Question: 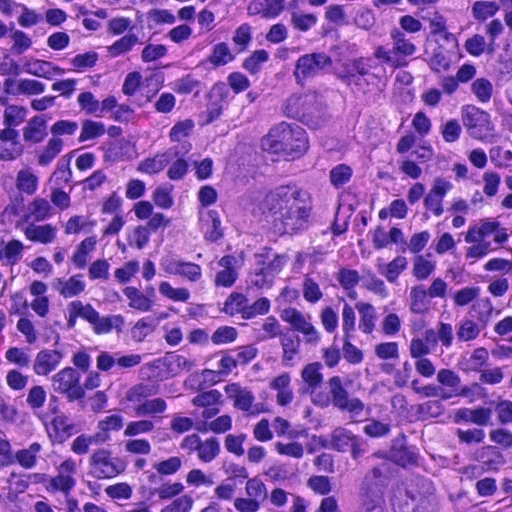
Which magnification is this H&E lymph node field most likely shown at?

Choices:
 (A) about 20×
 (B) about 10×
 (C) about 40×
 (D) about 2.5×
 (E) about 5×

Answer: (C) about 40×
Lymph node section stained with H&E, from a whole-slide image of a breast-cancer sentinel node. Magnification about 40×, about 0.12 mm across the frame.
Three metastatic tumour regions, each outlined as a closed clockwise path in crop pixels (x, y), largest first: region 1: (318, 72), (354, 74), (392, 88), (405, 115), (381, 183), (336, 246), (288, 252), (221, 226), (189, 198), (223, 126), (261, 86); region 2: (413, 429), (491, 476), (511, 476), (511, 511), (318, 511), (322, 458); region 3: (17, 499), (29, 511), (0, 511), (0, 500).
The annotated tumour makes up about 15% of the crop.